Image:
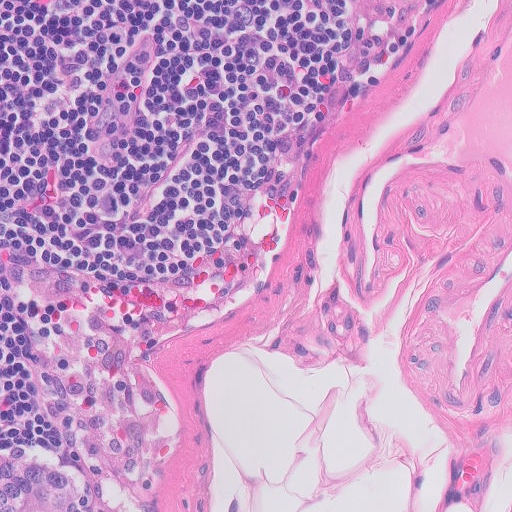
This is a crop of a whole-slide image: an H&E-stained breast-cancer sentinel lymph node section at roughly 20× magnification (the crop spans about 0.26 mm).
Question:
Show where the tumour is in this image.
Answer:
Outlines of two tumour regions, largest first (closed clockwise paths, crop pixels): region 1: (78, 271), (152, 352), (164, 467), (62, 426), (138, 511), (0, 511), (0, 365); region 2: (294, 0), (426, 0), (418, 10), (304, 15).
Tumour covers about 10% of the frame.